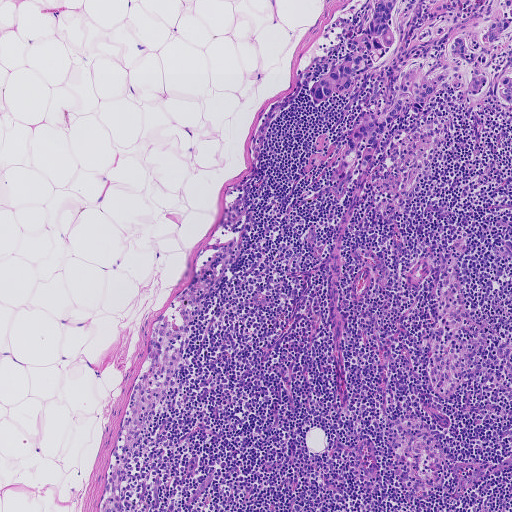
A 0.93-mm field of an H&E-stained sentinel lymph node from a breast-cancer patient (whole-slide image), shown at about 5×.
One metastatic tumour region; its boundary, reduced to 23 corners and listed clockwise: (511, 0), (511, 106), (490, 81), (476, 96), (467, 92), (469, 71), (459, 69), (422, 110), (406, 112), (385, 130), (365, 170), (340, 181), (334, 166), (348, 134), (358, 119), (380, 106), (396, 65), (380, 60), (330, 102), (313, 103), (310, 87), (344, 53), (377, 1).
About 5% of this field is tumour.